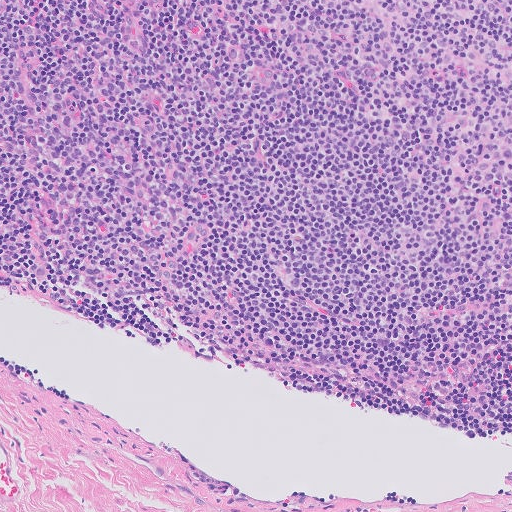
A 0.51-mm field of an H&E-stained sentinel lymph node from a breast-cancer patient (whole-slide image), shown at about 10×.